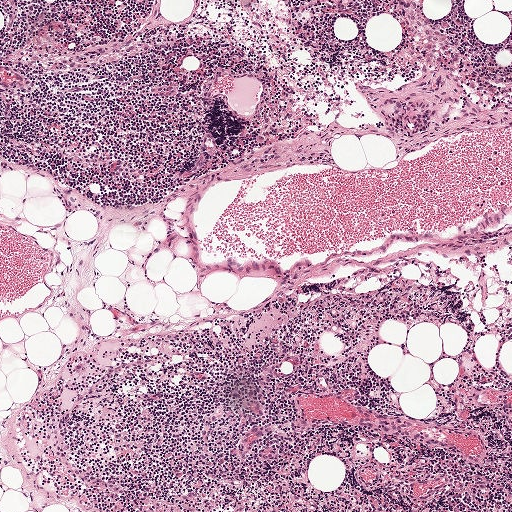
H&E-stained section of a sentinel lymph node (breast cancer), from a whole-slide image, viewed at about 5×: the field is about 1 mm across.
Question: Is any metastatic breast cancer visible in this crop?
Answer: No: no metastatic tumour is outlined anywhere in this field.